Image:
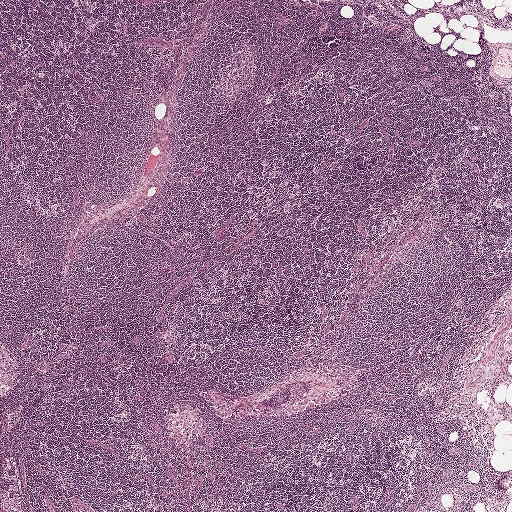
This is a crop of a whole-slide image: an H&E-stained breast-cancer sentinel lymph node section at roughly 2.5× magnification (the crop spans about 2.0 mm).
Question:
Is any metastatic breast cancer visible in this crop?
Answer:
No: no metastatic tumour is outlined anywhere in this field.